Lymph node section stained with H&E, from a whole-slide image of a breast-cancer sentinel node. Magnification about 5×, about 0.93 mm across the frame.
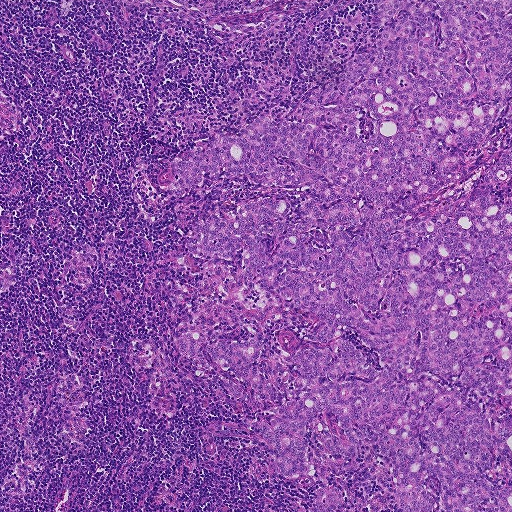
Metastatic tumour outline, simplified to 24 points and listed clockwise in crop pixels (x, y): (511, 0), (511, 511), (361, 511), (344, 490), (346, 511), (314, 511), (316, 491), (340, 481), (276, 475), (241, 420), (270, 424), (273, 408), (191, 370), (175, 338), (200, 299), (183, 235), (251, 197), (304, 190), (216, 179), (175, 198), (160, 168), (292, 110), (369, 47), (375, 4).
About 50% of the image area is annotated as tumour.